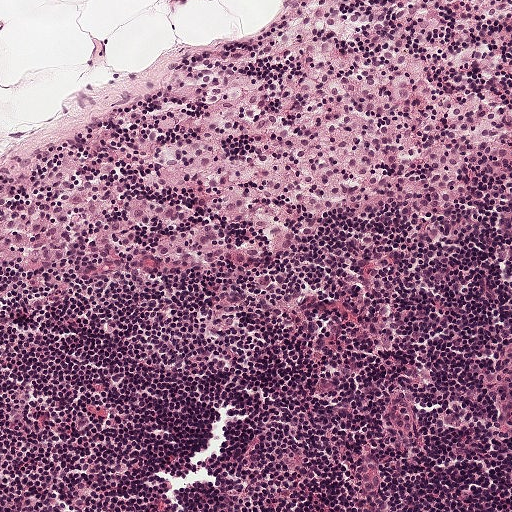
Lymph node section stained with H&E, from a whole-slide image of a breast-cancer sentinel node. Magnification about 10×, about 0.5 mm across the frame.
Question: Is any metastatic breast cancer visible in this crop?
Answer: No, this field holds no outlined metastasis.